Image:
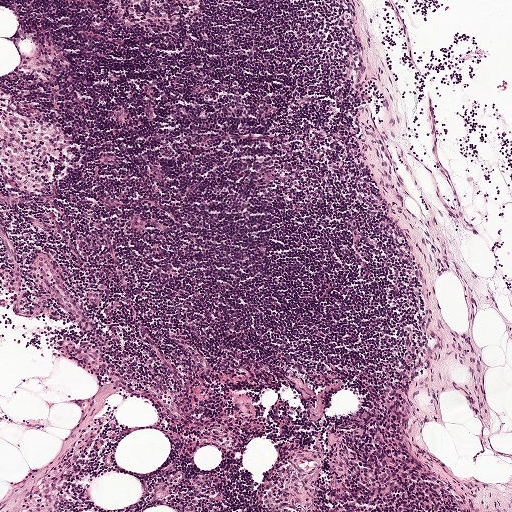
Lymph node section stained with H&E, from a whole-slide image of a breast-cancer sentinel node. Magnification about 5×, about 1 mm across the frame.
Question:
Is any metastatic breast cancer visible in this crop?
Answer:
No, this field holds no outlined metastasis.